Question: 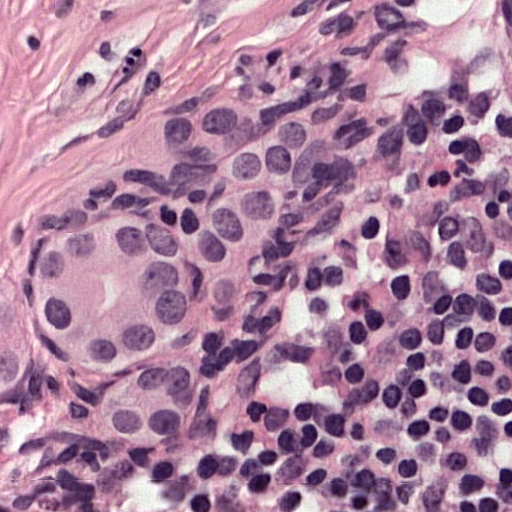
About what magnification does this crop show?

Choices:
 (A) about 2.5×
 (B) about 40×
 (C) about 20×
 (D) about 5×
 (E) about 10×

Answer: (B) about 40×
Lymph node section stained with H&E, from a whole-slide image of a breast-cancer sentinel node. Magnification about 40×, about 0.12 mm across the frame.
Tumour region outline (a closed clockwise path, crop pixels): (313, 99), (304, 205), (264, 256), (239, 310), (192, 350), (212, 390), (185, 444), (150, 451), (105, 437), (72, 377), (41, 399), (0, 407), (0, 246), (187, 192), (235, 145).
About 20% of this field is tumour.